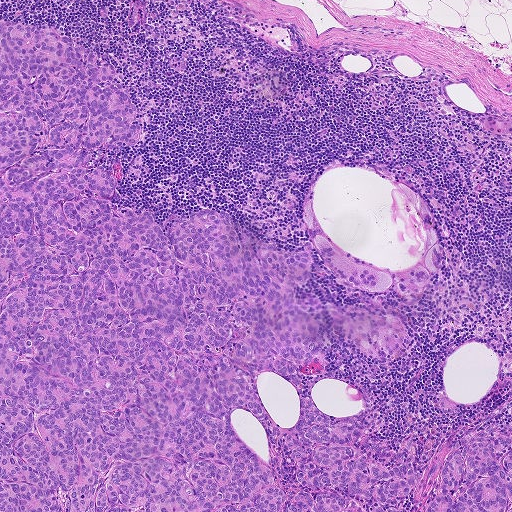
This is a crop of a whole-slide image: an H&E-stained breast-cancer sentinel lymph node section at roughly 5× magnification (the crop spans about 0.93 mm).
Outlines of two tumour regions, largest first (closed clockwise paths, crop pixels): region 1: (0, 22), (50, 26), (115, 63), (146, 118), (142, 142), (99, 148), (114, 210), (148, 206), (164, 224), (229, 212), (310, 254), (301, 297), (402, 318), (402, 352), (381, 364), (305, 308), (330, 363), (319, 409), (366, 407), (384, 422), (372, 440), (417, 444), (403, 508), (0, 511); region 2: (511, 400), (511, 511), (423, 511), (438, 477), (447, 438), (453, 430), (480, 420).
About 50% of the image area is annotated as tumour.